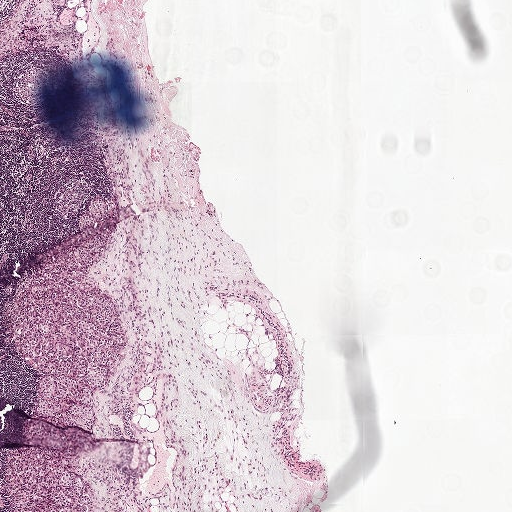
Lymph node section stained with H&E, from a whole-slide image of a breast-cancer sentinel node. Magnification about 2.5×, about 2.0 mm across the frame.
Question: Does this lymph node field contain metastatic tumour?
Answer: Yes.
Three metastatic tumour regions, each outlined as a closed clockwise path in crop pixels (x, y), largest first: region 1: (115, 226), (112, 245), (86, 276), (84, 284), (112, 296), (124, 324), (125, 345), (120, 367), (106, 385), (92, 392), (91, 431), (48, 422), (36, 414), (40, 373), (19, 355), (10, 327), (15, 296), (26, 288), (38, 266); region 2: (16, 448), (34, 448), (52, 450), (67, 455), (71, 469), (86, 480), (92, 491), (93, 501), (88, 511), (12, 511), (5, 465), (8, 452); region 3: (100, 195), (103, 197), (108, 207), (107, 214), (103, 219), (95, 221), (85, 230), (79, 230), (81, 217), (86, 212), (87, 204).
About 10% of the image area is annotated as tumour.

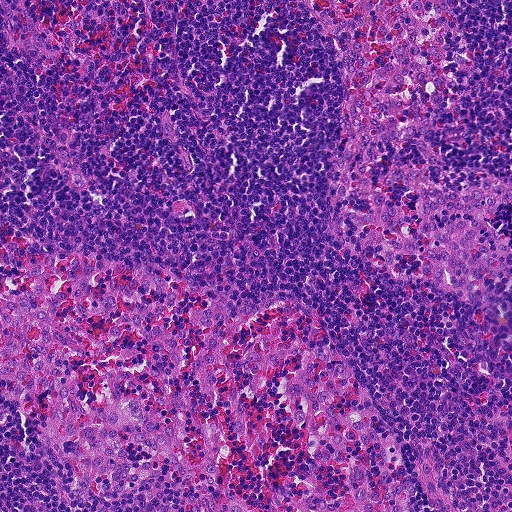
H&E-stained section of a sentinel lymph node (breast cancer), from a whole-slide image, viewed at about 10×: the field is about 0.46 mm across.
Question: Does this lymph node field contain metastatic tumour?
Answer: No: no metastatic tumour is outlined anywhere in this field.

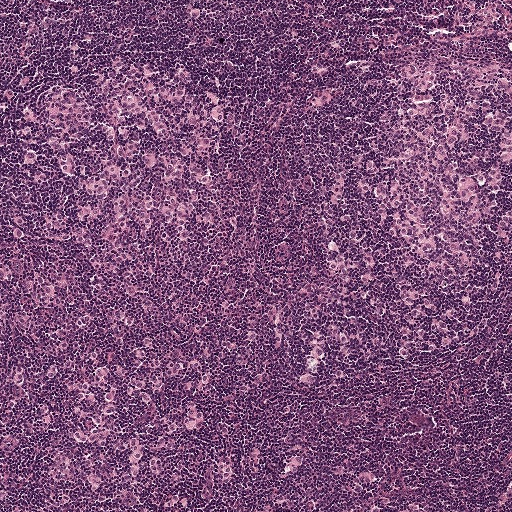
Lymph node section stained with H&E, from a whole-slide image of a breast-cancer sentinel node. Magnification about 5×, about 1 mm across the frame.
Question: Does this lymph node field contain metastatic tumour?
Answer: Yes.
Three metastatic tumour regions, each outlined as a closed clockwise path in crop pixels (x, y), largest first: region 1: (472, 55), (511, 89), (511, 281), (492, 317), (459, 347), (428, 358), (380, 358), (338, 327), (317, 266), (330, 237), (369, 201), (376, 96), (417, 66); region 2: (129, 64), (217, 96), (234, 114), (236, 136), (218, 200), (171, 273), (125, 306), (106, 307), (85, 303), (38, 255), (0, 238), (0, 176), (18, 156), (29, 114), (42, 97); region 3: (94, 364), (110, 364), (341, 463), (406, 511), (0, 511), (0, 467), (30, 402).
About 45% of this field is tumour.

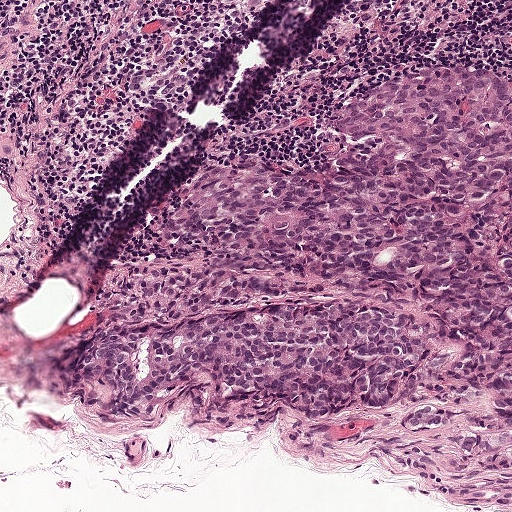
H&E-stained section of a sentinel lymph node (breast cancer), from a whole-slide image, viewed at about 10×: the field is about 0.5 mm across.
Question: Does this lymph node field contain metastatic tumour?
Answer: Yes.
Metastatic tumour outline, simplified to 20 points and listed clockwise in crop pixels (x, y): (434, 62), (501, 76), (511, 428), (472, 387), (428, 427), (394, 404), (206, 419), (208, 372), (194, 368), (116, 416), (96, 406), (100, 341), (212, 308), (376, 292), (208, 239), (175, 220), (186, 188), (204, 172), (320, 167), (342, 107).
The annotated tumour makes up about 35% of the crop.